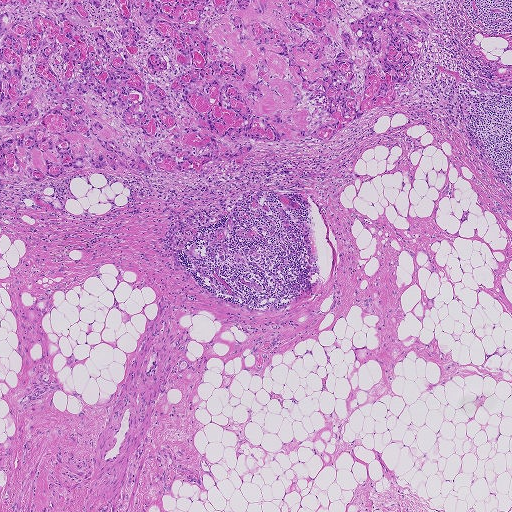
This is a crop of a whole-slide image: an H&E-stained breast-cancer sentinel lymph node section at roughly 2.5× magnification (the crop spans about 1.9 mm).
Metastatic tumour outline, simplified to 8 points and listed clockwise in crop pixels (x, y): (0, 0), (417, 0), (431, 14), (392, 102), (328, 142), (261, 140), (200, 171), (0, 175).
Tumour covers about 25% of the frame.